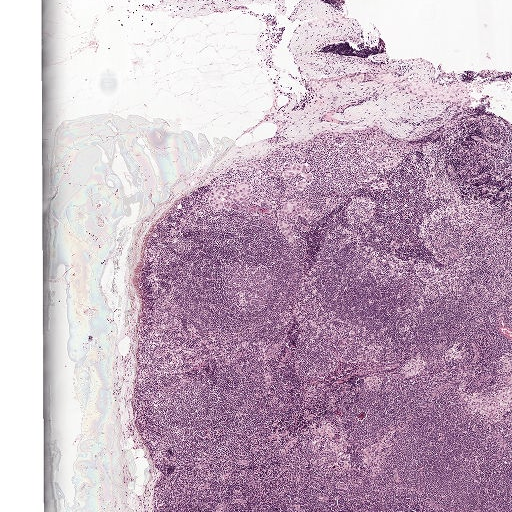
H&E-stained section of a sentinel lymph node (breast cancer), from a whole-slide image, viewed at about 2.5×: the field is about 2.0 mm across.
Outlines of seven tumour regions, largest first (closed clockwise paths, crop pixels): region 1: (245, 180), (250, 184), (251, 189), (248, 197), (239, 203), (231, 206), (229, 210), (216, 210), (209, 207), (209, 196), (212, 190), (226, 181), (232, 182); region 2: (283, 163), (302, 163), (307, 165), (313, 175), (312, 182), (300, 189), (297, 189), (295, 186), (303, 178), (302, 175), (296, 173), (289, 180), (284, 180), (280, 174); region 3: (304, 199), (304, 206), (309, 208), (310, 211), (310, 216), (304, 218), (293, 213), (288, 215), (282, 214), (281, 210), (283, 206), (290, 200); region 4: (275, 219), (289, 222), (292, 224), (292, 234), (292, 241), (291, 244), (290, 244), (288, 243), (284, 237), (283, 233), (280, 229), (278, 225), (274, 222); region 5: (377, 147), (385, 147), (386, 148), (386, 151), (383, 154), (378, 157), (373, 157), (368, 157), (367, 154), (368, 152); region 6: (382, 178), (384, 178), (385, 181), (386, 186), (385, 187), (381, 188), (376, 188), (372, 187), (371, 184), (373, 182), (378, 182), (381, 181); region 7: (374, 134), (381, 134), (389, 137), (391, 140), (391, 142), (389, 142), (385, 142), (382, 140), (379, 139), (374, 135).
Under 5% of this field is tumour.